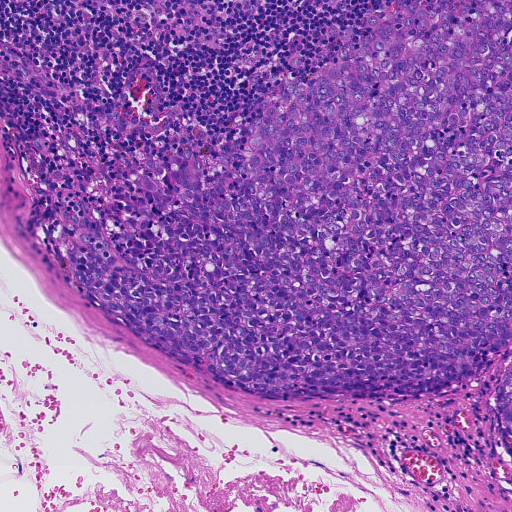
H&E-stained section of a sentinel lymph node (breast cancer), from a whole-slide image, viewed at about 10×: the field is about 0.46 mm across.
One metastatic tumour region; its boundary, reduced to 20 corners and listed clockwise: (511, 0), (511, 468), (490, 415), (505, 360), (478, 384), (422, 398), (341, 410), (246, 398), (98, 320), (63, 274), (77, 218), (116, 239), (153, 153), (187, 144), (222, 154), (291, 53), (307, 70), (335, 60), (332, 20), (403, 2).
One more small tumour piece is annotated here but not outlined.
About 50% of this field is tumour.